Image:
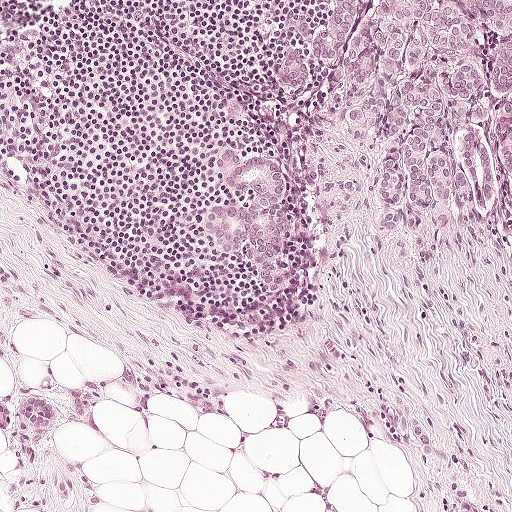
This is a crop of a whole-slide image: an H&E-stained breast-cancer sentinel lymph node section at roughly 10× magnification (the crop spans about 0.5 mm).
Question:
Where is the metastatic tumour in this field?
Answer:
The outlined metastatic tumour's edge, as a closed clockwise path of 24 points: (326, 0), (511, 0), (511, 221), (502, 202), (472, 222), (398, 231), (373, 211), (370, 150), (332, 115), (317, 172), (291, 205), (293, 291), (270, 294), (214, 250), (200, 224), (207, 196), (236, 193), (214, 164), (222, 143), (307, 172), (315, 107), (278, 81), (296, 46), (320, 86).
Tumour covers about 20% of the frame.